Question: 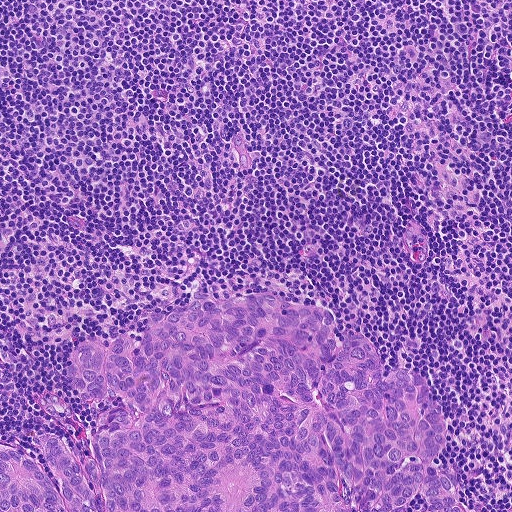
A 0.46-mm field of an H&E-stained sentinel lymph node from a breast-cancer patient (whole-slide image), shown at about 10×.
Estimate the proportion of this field that is metastatic tumour.

Choices:
 (A) about 10% to 20%
 (B) about 5% or less
 (C) about 50% or more
 (D) none: no tumour is outlined
 (E) about 25% to 45%

Answer: (E) about 25% to 45%
About 30% of the field is tumour.
The outlined metastatic tumour's edge, as a closed clockwise path of 21 points: (234, 290), (295, 292), (341, 332), (431, 382), (452, 434), (433, 468), (459, 484), (470, 509), (491, 511), (0, 511), (0, 442), (32, 452), (51, 473), (36, 431), (91, 450), (91, 419), (115, 405), (85, 404), (62, 384), (63, 353), (143, 311).